Image:
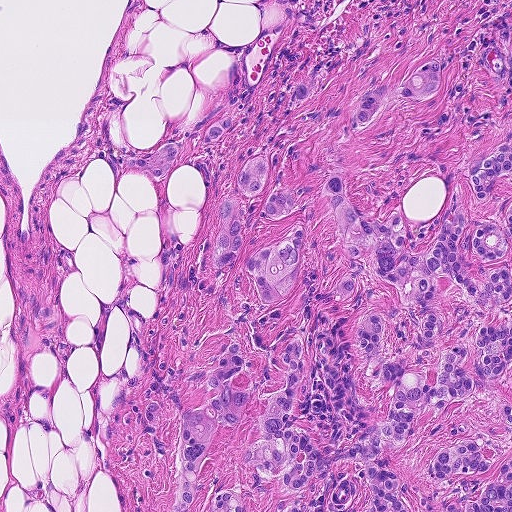
H&E-stained section of a sentinel lymph node (breast cancer), from a whole-slide image, viewed at about 10×: the field is about 0.46 mm across.
Question:
Does this lymph node field contain metastatic tumour?
Answer:
Yes.
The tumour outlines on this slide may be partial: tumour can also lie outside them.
Boundaries of two metastatic tumour regions, simplified and listed clockwise, largest first: region 1: (265, 145), (269, 186), (297, 194), (296, 210), (256, 219), (239, 260), (308, 203), (307, 265), (336, 238), (328, 178), (358, 212), (428, 222), (510, 149), (511, 511), (170, 511), (183, 406), (213, 398), (217, 354), (253, 306), (236, 267), (214, 279), (208, 264), (250, 152); region 2: (264, 0), (301, 0), (254, 94), (242, 112), (214, 142), (176, 160), (150, 181), (120, 156), (141, 154), (179, 134), (200, 130), (217, 120), (231, 105), (240, 84), (244, 44), (259, 28).
About 40% of the image area is annotated as tumour.